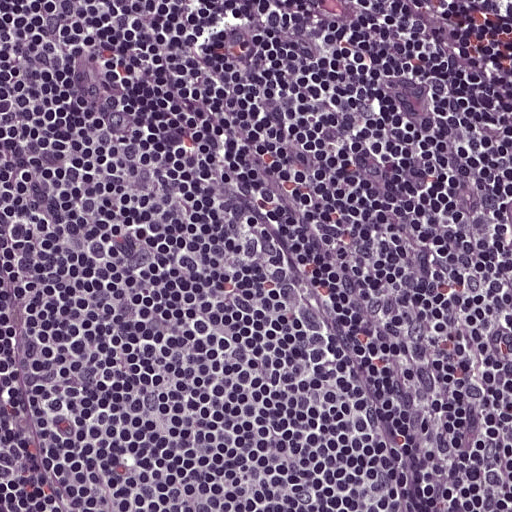
This is a crop of a whole-slide image: an H&E-stained breast-cancer sentinel lymph node section at roughly 20× magnification (the crop spans about 0.25 mm).